A 0.12-mm field of an H&E-stained sentinel lymph node from a breast-cancer patient (whole-slide image), shown at about 40×.
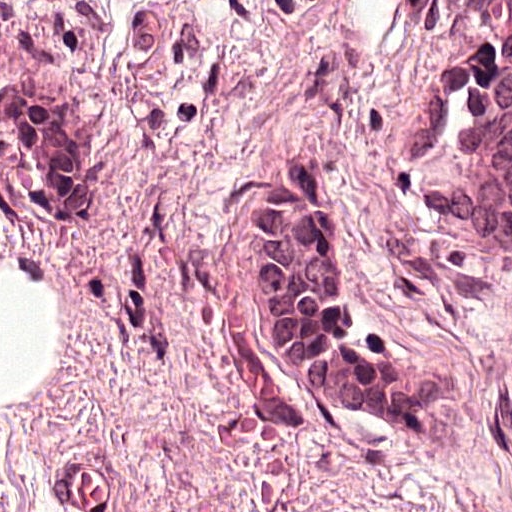
Two metastatic tumour regions, each outlined as a closed clockwise path in crop pixels (x, y), largest first: region 1: (259, 177), (325, 177), (328, 259), (359, 311), (399, 345), (399, 356), (420, 374), (444, 422), (444, 458), (412, 451), (357, 419), (323, 411), (267, 367), (225, 248); region 2: (509, 46), (511, 302), (483, 280), (417, 246), (396, 212), (404, 123), (428, 88).
About 20% of this field is tumour.